Question: 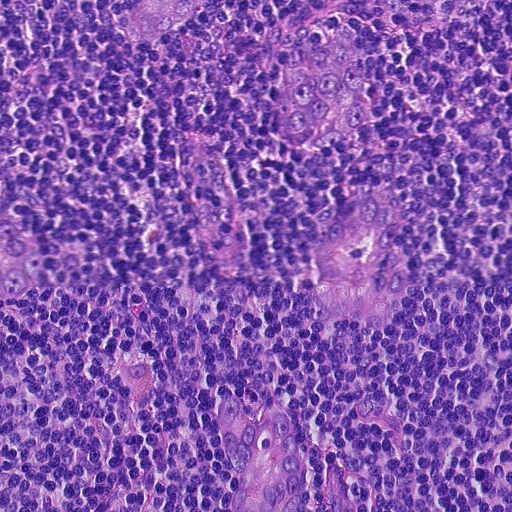
H&E-stained section of a sentinel lymph node (breast cancer), from a whole-slide image, viewed at about 20×: the field is about 0.23 mm across.
Roughly what share of this field is metastatic tumour?

Choices:
 (A) none: no tumour is outlined
 (B) about 50% or more
 (C) about 25% to 45%
 (D) about 10% to 20%
 (E) about 5% or less

Answer: (D) about 10% to 20%
About 10% of the field is tumour.
Boundaries of five metastatic tumour regions, simplified and listed clockwise, largest first: region 1: (368, 188), (390, 188), (398, 208), (398, 251), (405, 270), (403, 291), (392, 311), (376, 322), (355, 322), (320, 298), (311, 280), (312, 259), (334, 212); region 2: (338, 20), (357, 28), (360, 71), (375, 111), (366, 129), (331, 150), (309, 150), (289, 142), (275, 124), (274, 104), (281, 64), (302, 36), (322, 36); region 3: (253, 383), (286, 414), (303, 453), (304, 474), (300, 496), (290, 511), (231, 511), (236, 477), (224, 456), (220, 436), (220, 396), (237, 401); region 4: (0, 216), (12, 222), (30, 236), (41, 254), (42, 275), (36, 294), (16, 300), (0, 299); region 5: (138, 0), (199, 0), (182, 21), (164, 32), (144, 39), (122, 38), (114, 20), (126, 17).